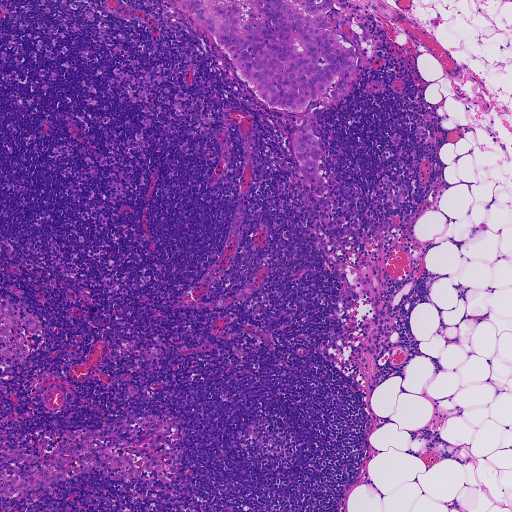
Lymph node section stained with H&E, from a whole-slide image of a breast-cancer sentinel node. Magnification about 5×, about 0.93 mm across the frame.
Outlines of two tumour regions, largest first (closed clockwise paths, crop pixels): region 1: (176, 0), (334, 0), (322, 30), (335, 32), (338, 41), (347, 48), (353, 47), (355, 64), (350, 88), (332, 102), (333, 87), (326, 90), (316, 101), (311, 100), (302, 112), (271, 108), (258, 99), (210, 35); region 2: (308, 124), (319, 139), (322, 152), (314, 170), (318, 175), (323, 178), (324, 184), (316, 186), (305, 181), (292, 142), (301, 126).
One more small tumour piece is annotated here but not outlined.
About 5% of this field is tumour.